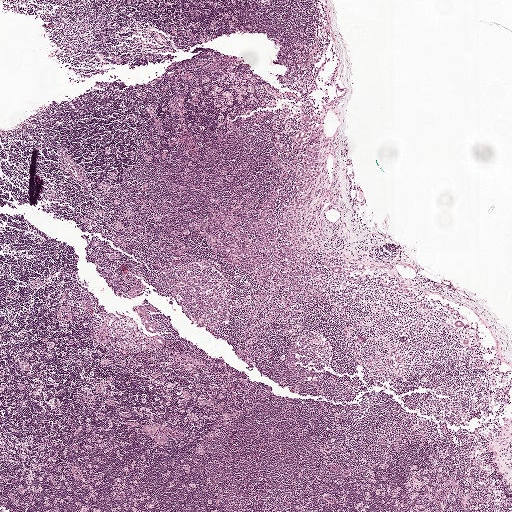
This is a crop of a whole-slide image: an H&E-stained breast-cancer sentinel lymph node section at roughly 2.5× magnification (the crop spans about 2.0 mm).
Tumour region outline (a closed clockwise path, crop pixels): (306, 111), (324, 120), (329, 129), (320, 168), (293, 220), (292, 235), (338, 262), (344, 270), (343, 276), (334, 275), (302, 290), (292, 289), (280, 278), (244, 273), (198, 241), (193, 222), (206, 207), (250, 193), (267, 196), (284, 185), (295, 162), (300, 121).
Tumour covers about 5% of the frame.